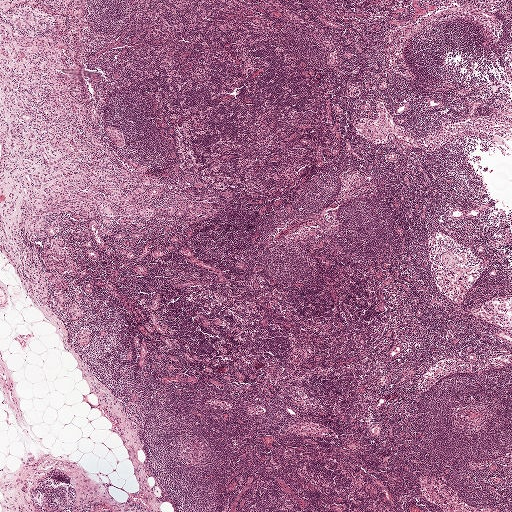
This is a crop of a whole-slide image: an H&E-stained breast-cancer sentinel lymph node section at roughly 2.5× magnification (the crop spans about 2.0 mm).
Question: Show where the tumour is in this image.
Answer: Outlines of five tumour regions, largest first (closed clockwise paths, crop pixels): region 1: (0, 22), (56, 41), (78, 102), (107, 98), (90, 121), (113, 164), (157, 179), (130, 201), (152, 220), (48, 221), (68, 243), (74, 269), (52, 273), (78, 320), (26, 292), (0, 243); region 2: (82, 9), (85, 13), (84, 23), (81, 28), (79, 38), (75, 39), (69, 39), (68, 30), (75, 22), (75, 12); region 3: (80, 327), (87, 327), (92, 330), (92, 340), (88, 347), (80, 347), (77, 345), (77, 331); region 4: (110, 125), (114, 126), (123, 134), (124, 145), (122, 147), (119, 147), (114, 144), (107, 137), (106, 130), (107, 126); region 5: (63, 0), (72, 0), (72, 13), (71, 15), (65, 15), (63, 15), (60, 10), (60, 5).
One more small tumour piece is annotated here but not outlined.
About 10% of the image area is annotated as tumour.